This is a crop of a whole-slide image: an H&E-stained breast-cancer sentinel lymph node section at roughly 10× magnification (the crop spans about 0.5 mm).
Question: 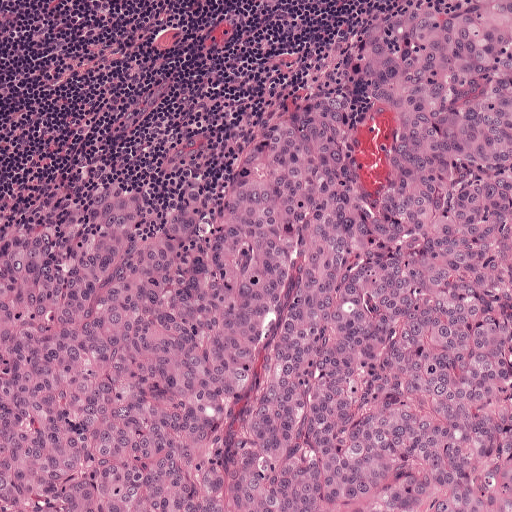
Roughly what share of this field is metastatic tumour?

Choices:
 (A) about 50% or more
 (B) about 25% to 45%
 (C) about 5% or less
 (D) none: no tumour is outlined
 (E) about 10% to 20%

Answer: (A) about 50% or more
About 80% of the field is tumour.
The outlined metastatic tumour's edge, as a closed clockwise path of 9 points: (413, 0), (511, 0), (511, 511), (0, 511), (0, 232), (74, 192), (164, 193), (206, 178), (300, 74).